Image:
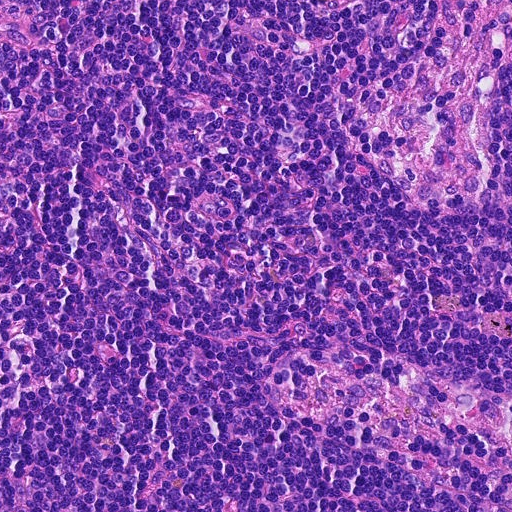
H&E-stained section of a sentinel lymph node (breast cancer), from a whole-slide image, viewed at about 20×: the field is about 0.23 mm across.
Question:
Is any metastatic breast cancer visible in this crop?
Answer:
No: no metastatic tumour is outlined anywhere in this field.